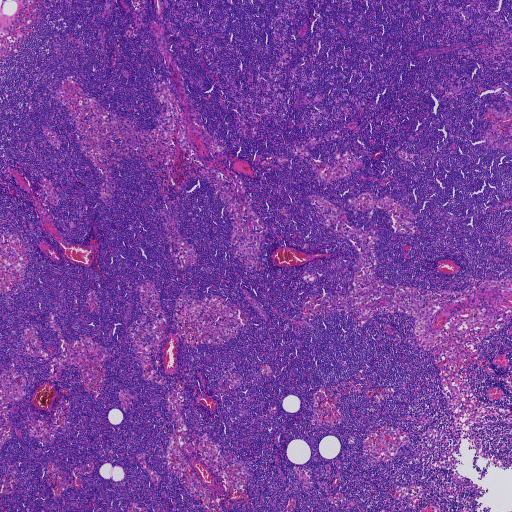
This is a crop of a whole-slide image: an H&E-stained breast-cancer sentinel lymph node section at roughly 2.5× magnification (the crop spans about 1.9 mm).